Question: 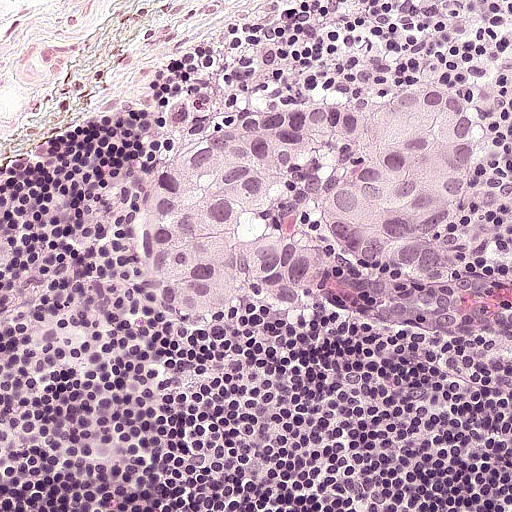
A 0.25-mm field of an H&E-stained sentinel lymph node from a breast-cancer patient (whole-slide image), shown at about 20×.
Estimate the proportion of this field that is metastatic tumour.

Choices:
 (A) about 25% to 45%
 (B) none: no tumour is outlined
 (C) about 50% or more
 (D) about 5% or less
 (E) about 10% to 20%

Answer: (E) about 10% to 20%
About 20% of the field is tumour.
One metastatic tumour region; its boundary, reduced to 15 corners and listed clockwise: (426, 76), (472, 104), (481, 145), (456, 212), (428, 234), (411, 234), (383, 262), (319, 280), (302, 316), (194, 316), (146, 292), (140, 200), (166, 156), (276, 82), (325, 95).